H&E-stained section of a sentinel lymph node (breast cancer), from a whole-slide image, viewed at about 2.5×: the field is about 1.9 mm across.
Image:
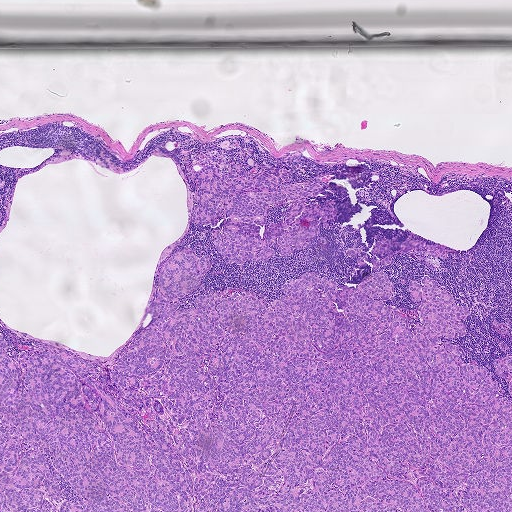
Question:
Where is the metastatic tumour in this field? Give each region's outline as (x, y) pixel points.
Answer:
Outlines of three tumour regions, largest first (closed clockwise paths, crop pixels): region 1: (381, 238), (444, 247), (375, 272), (388, 305), (416, 310), (428, 273), (468, 307), (467, 333), (440, 337), (511, 402), (511, 511), (0, 511), (0, 333), (111, 367), (186, 247), (212, 261), (186, 309), (233, 287), (270, 306), (311, 271), (354, 287), (370, 266), (346, 251); region 2: (232, 162), (250, 176), (267, 164), (271, 171), (293, 173), (294, 181), (280, 186), (321, 185), (310, 199), (293, 203), (336, 202), (334, 216), (326, 221), (329, 229), (317, 222), (311, 245), (284, 256), (276, 243), (268, 246), (275, 254), (264, 262), (249, 259), (239, 264), (223, 259), (210, 233), (221, 220), (206, 226), (190, 220), (196, 201), (192, 171), (204, 166), (223, 173); region 3: (511, 355), (511, 379), (503, 379), (497, 375), (492, 369), (491, 362), (497, 357).
About 45% of the image area is annotated as tumour.